Image:
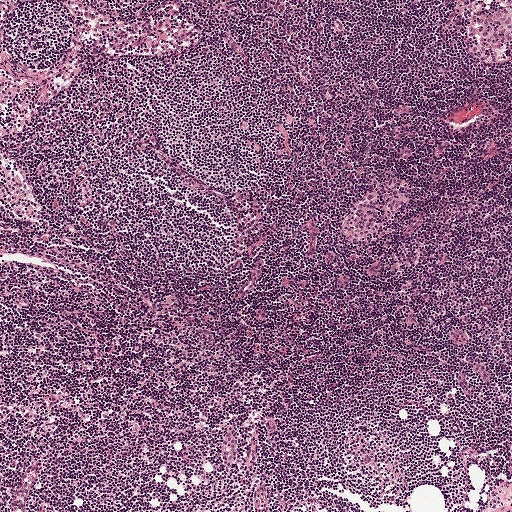
This is a crop of a whole-slide image: an H&E-stained breast-cancer sentinel lymph node section at roughly 5× magnification (the crop spans about 1 mm).
Question:
Is there metastatic carcinoma in this field?
Answer:
No: no metastatic tumour is outlined anywhere in this field.